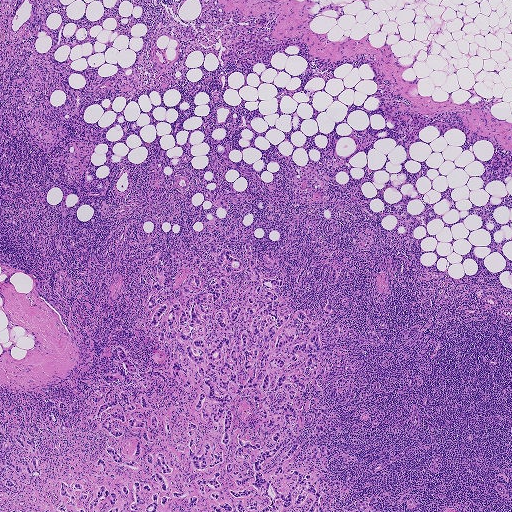
This is a crop of a whole-slide image: an H&E-stained breast-cancer sentinel lymph node section at roughly 2.5× magnification (the crop spans about 1.9 mm).
Outlines of four tumour regions, largest first (closed clockwise paths, crop pixels): region 1: (216, 238), (280, 275), (282, 300), (311, 322), (331, 294), (323, 326), (341, 331), (323, 336), (333, 355), (315, 391), (337, 434), (296, 457), (329, 450), (330, 472), (314, 467), (343, 485), (334, 511), (31, 511), (61, 502), (60, 478), (110, 484), (88, 399), (110, 384), (100, 376), (130, 375), (117, 347), (167, 381), (134, 399), (183, 441), (196, 390), (180, 385), (182, 344), (151, 328), (159, 263), (178, 299), (193, 274), (215, 278), (192, 260), (203, 251), (217, 266); region 2: (353, 500), (363, 500), (367, 501), (375, 505), (377, 509), (377, 511), (363, 511), (356, 508), (352, 505); region 3: (405, 498), (413, 500), (417, 498), (420, 506), (418, 509), (412, 511), (408, 510), (404, 502); region 4: (34, 457), (36, 460), (37, 467), (37, 471), (34, 470), (31, 463), (30, 466), (31, 470), (33, 473), (30, 475), (27, 472), (25, 466), (21, 465), (24, 461), (31, 462), (31, 458).
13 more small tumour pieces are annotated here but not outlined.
About 20% of the image area is annotated as tumour.